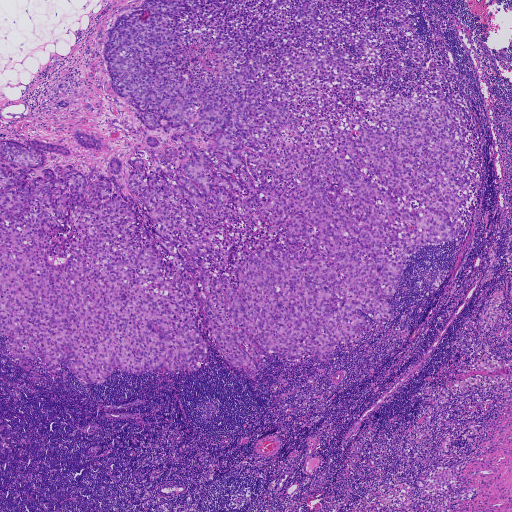
A 1.9-mm field of an H&E-stained sentinel lymph node from a breast-cancer patient (whole-slide image), shown at about 2.5×.
Outlines of two tumour regions, largest first (closed clockwise paths, crop pixels): region 1: (415, 1), (428, 64), (360, 89), (458, 78), (471, 227), (411, 254), (395, 318), (326, 361), (271, 353), (252, 379), (205, 334), (208, 368), (5, 346), (0, 139), (69, 149), (35, 176), (118, 158), (138, 197), (131, 154), (179, 147), (111, 86), (98, 34), (123, 6); region 2: (76, 131), (85, 132), (101, 141), (103, 145), (102, 149), (97, 150), (80, 146), (74, 139), (73, 134).
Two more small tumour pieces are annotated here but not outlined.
Tumour covers about 55% of the frame.